Question: 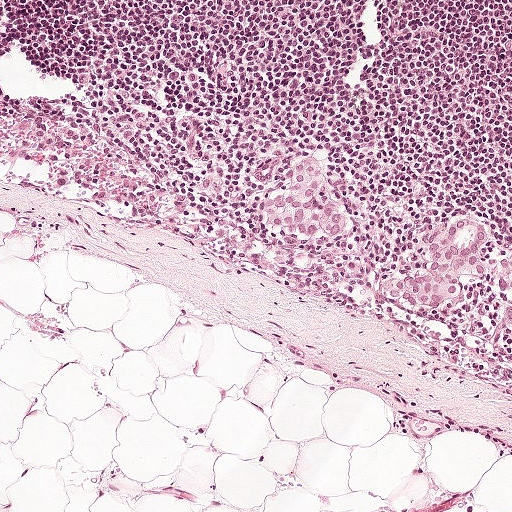
H&E-stained section of a sentinel lymph node (breast cancer), from a whole-slide image, viewed at about 10×: the field is about 0.5 mm across.
Estimate the proportion of this field that is metastatic tumour.

Choices:
 (A) about 50% or more
 (B) about 5% or less
 (C) about 25% to 45%
 (D) none: no tumour is outlined
 (E) about 10% to 20%

Answer: (B) about 5% or less
About 5% of the field is tumour.
Outlines of two tumour regions, largest first (closed clockwise paths, crop pixels): region 1: (448, 220), (482, 220), (489, 233), (486, 256), (501, 258), (511, 248), (511, 291), (482, 278), (465, 278), (458, 282), (461, 298), (443, 300), (420, 312), (374, 296), (376, 274), (421, 260), (425, 228); region 2: (300, 153), (312, 155), (316, 164), (325, 172), (341, 217), (341, 228), (332, 238), (326, 238), (311, 232), (291, 236), (279, 234), (272, 225), (258, 218), (256, 210), (261, 193), (282, 183), (281, 161).